Image:
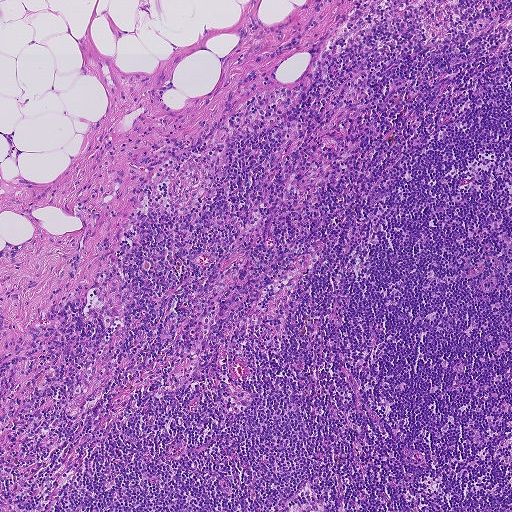
H&E-stained section of a sentinel lymph node (breast cancer), from a whole-slide image, viewed at about 5×: the field is about 0.93 mm across.
Question:
Is there metastatic carcinoma in this field?
Answer:
No. No metastatic tumour is outlined in this field.